Question: 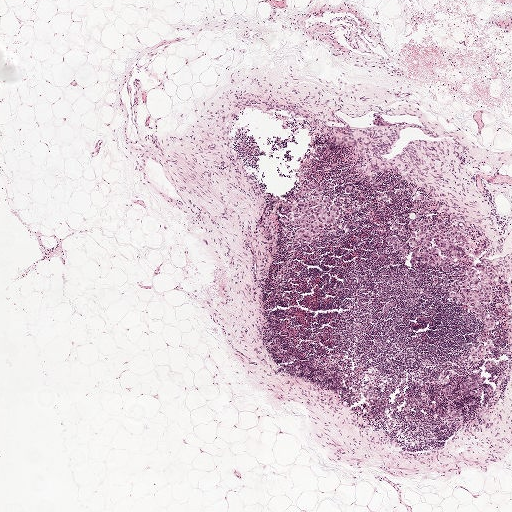
H&E-stained section of a sentinel lymph node (breast cancer), from a whole-slide image, viewed at about 2.5×: the field is about 2.0 mm across.
Estimate the proportion of this field that is metastatic tumour.

Choices:
 (A) none: no tumour is outlined
 (B) about 25% to 45%
 (C) about 50% or more
 (D) about 10% to 20%
 (E) about 5% or less

Answer: (E) about 5% or less
Boundaries of eight metastatic tumour regions, simplified and listed clockwise, largest first: region 1: (424, 194), (434, 202), (434, 222), (441, 222), (446, 218), (445, 223), (448, 226), (460, 224), (470, 244), (480, 238), (486, 238), (489, 247), (484, 249), (470, 247), (466, 253), (479, 251), (482, 255), (469, 255), (476, 260), (467, 260), (461, 267), (452, 266), (447, 271), (436, 265), (426, 269), (428, 261), (413, 255), (412, 251), (418, 249), (409, 244), (408, 241), (416, 238), (417, 228), (410, 223), (415, 221), (417, 211), (424, 206), (415, 204), (412, 196); region 2: (311, 183), (316, 185), (322, 194), (329, 198), (338, 207), (337, 232), (331, 231), (331, 227), (319, 230), (309, 243), (305, 245), (293, 243), (296, 231), (301, 227), (292, 225), (287, 220), (287, 217), (283, 210), (285, 207), (290, 202), (298, 202), (298, 192); region 3: (483, 263), (490, 267), (497, 278), (499, 291), (498, 293), (494, 291), (494, 286), (489, 280), (488, 281), (492, 288), (492, 301), (487, 310), (495, 323), (494, 329), (488, 332), (482, 330), (482, 321), (475, 318), (466, 310), (468, 304), (458, 304), (456, 298), (448, 294), (448, 290), (451, 283), (456, 282), (457, 287), (459, 284), (457, 279), (461, 278), (465, 280), (467, 274), (465, 270), (469, 266), (472, 268), (481, 278), (479, 270), (474, 265); region 4: (495, 332), (498, 333), (498, 336), (493, 337), (496, 342), (481, 360), (475, 361), (468, 355), (468, 351), (470, 348), (478, 348), (482, 343), (478, 339), (480, 336), (487, 337); region 5: (391, 236), (396, 236), (406, 246), (405, 253), (401, 254), (398, 251), (394, 251), (392, 248), (387, 246), (385, 239); region 6: (454, 405), (457, 405), (458, 406), (456, 409), (457, 409), (459, 408), (461, 409), (461, 412), (461, 414), (459, 415), (455, 418), (451, 419), (447, 418), (446, 415), (444, 414), (445, 411), (449, 408), (450, 406); region 7: (378, 194), (385, 194), (390, 197), (391, 200), (391, 202), (390, 204), (388, 204), (385, 202), (384, 208), (381, 208), (378, 205), (378, 203), (379, 202), (377, 199); region 8: (452, 383), (456, 385), (456, 387), (452, 391), (450, 395), (448, 396), (441, 396), (440, 395), (440, 392), (445, 387), (451, 385).
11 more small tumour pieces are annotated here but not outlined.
About 5% of the field is tumour.